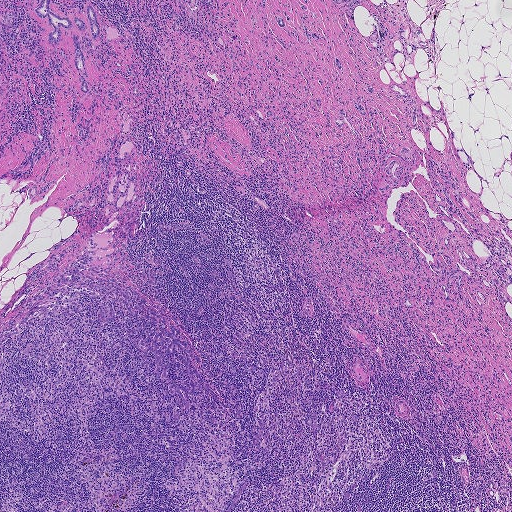
Lymph node section stained with H&E, from a whole-slide image of a breast-cancer sentinel node. Magnification about 2.5×, about 1.9 mm across the frame.
Question: Which parts of this field are metastatic tumour?
Answer: Three metastatic tumour regions, each outlined as a closed clockwise path in crop pixels (x, y), largest first: region 1: (72, 236), (81, 246), (90, 238), (127, 257), (127, 264), (143, 270), (148, 280), (154, 256), (162, 259), (173, 271), (157, 273), (154, 288), (137, 268), (127, 270), (128, 281), (176, 316), (202, 358), (196, 368), (217, 398), (211, 392), (185, 392), (186, 410), (178, 394), (170, 395), (152, 375), (153, 354), (146, 358), (127, 344), (114, 323), (98, 322), (96, 297), (67, 292), (25, 307), (44, 282), (43, 269), (35, 266), (54, 244); region 2: (39, 0), (50, 0), (50, 8), (57, 13), (84, 18), (85, 0), (91, 0), (100, 30), (98, 38), (92, 41), (92, 48), (83, 48), (90, 90), (86, 93), (79, 90), (68, 34), (60, 45), (48, 44), (46, 36), (50, 28), (46, 18), (38, 18), (33, 11); region 3: (305, 25), (308, 28), (309, 31), (318, 34), (319, 37), (318, 40), (314, 40), (310, 36), (307, 38), (305, 35), (304, 32), (304, 28).
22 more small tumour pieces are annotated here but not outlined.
The annotated tumour makes up about 5% of the crop.